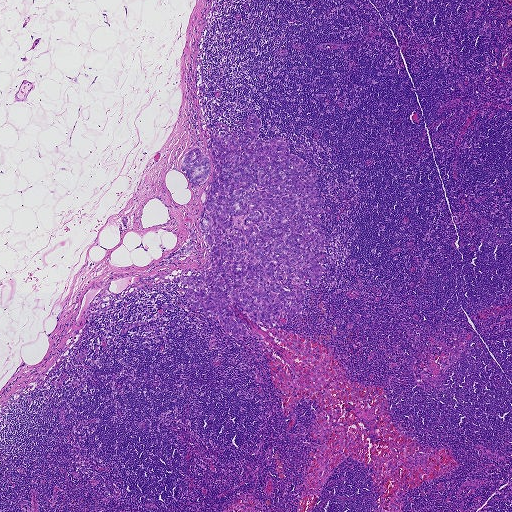
H&E-stained section of a sentinel lymph node (breast cancer), from a whole-slide image, viewed at about 2.5×: the field is about 1.9 mm across.
Boundaries of two metastatic tumour regions, simplified and listed clockwise, largest first: region 1: (251, 113), (267, 140), (290, 141), (304, 175), (317, 175), (328, 243), (314, 255), (328, 270), (316, 287), (303, 281), (303, 312), (278, 325), (228, 305), (260, 336), (238, 339), (190, 307), (181, 275), (209, 262), (198, 226), (208, 141), (238, 141); region 2: (194, 148), (200, 148), (210, 160), (208, 176), (203, 185), (195, 185), (182, 172), (181, 162).
The annotated tumour makes up about 10% of the crop.